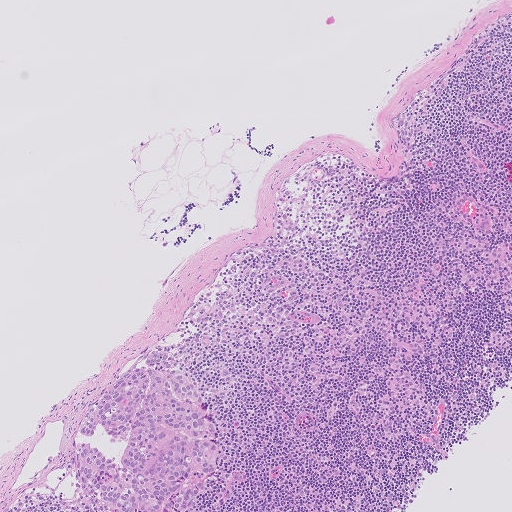
Lymph node section stained with H&E, from a whole-slide image of a breast-cancer sentinel node. Magnification about 5×, about 1.0 mm across the frame.
Metastatic tumour outline, simplified to 14 points and listed clockwise in crop pixels (x, y): (158, 352), (170, 352), (174, 363), (199, 386), (216, 430), (217, 452), (211, 476), (182, 511), (93, 511), (85, 503), (73, 470), (77, 435), (87, 414), (137, 360).
About 5% of this field is tumour.